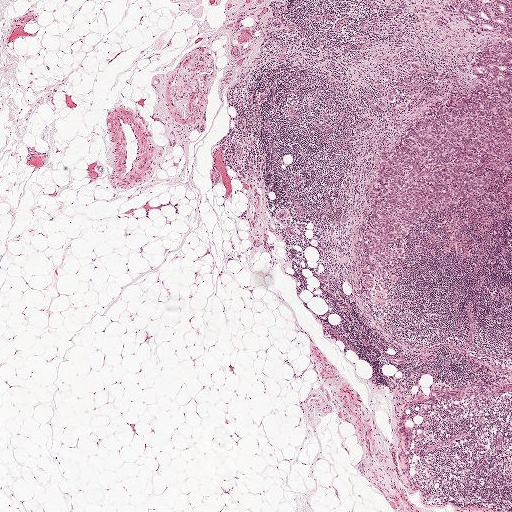
Lymph node section stained with H&E, from a whole-slide image of a breast-cancer sentinel node. Magnification about 2.5×, about 2.0 mm across the frame.
Question: Show where the tumour is in this image.
Answer: The outlined metastatic tumour's edge, as a closed clockwise path of 17 points: (458, 0), (511, 0), (511, 196), (489, 211), (445, 216), (418, 237), (407, 248), (388, 311), (377, 316), (360, 300), (358, 241), (380, 158), (411, 126), (466, 94), (474, 58), (504, 39), (464, 26).
Tumour covers about 10% of the frame.